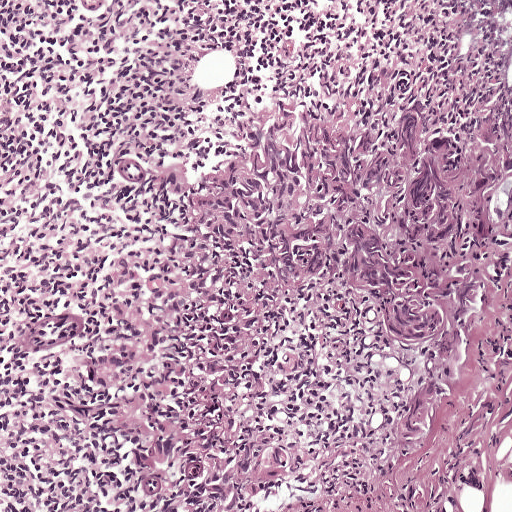
Lymph node section stained with H&E, from a whole-slide image of a breast-cancer sentinel node. Magnification about 10×, about 0.5 mm across the frame.
One metastatic tumour region; its boundary, reduced to 24 corners and listed clockwise: (414, 84), (511, 136), (511, 253), (440, 422), (405, 441), (401, 418), (422, 354), (325, 279), (268, 315), (246, 400), (293, 463), (269, 493), (269, 511), (197, 511), (209, 475), (200, 458), (156, 474), (116, 440), (83, 388), (108, 265), (182, 235), (140, 180), (233, 142), (318, 89).
About 40% of the image area is annotated as tumour.